Image:
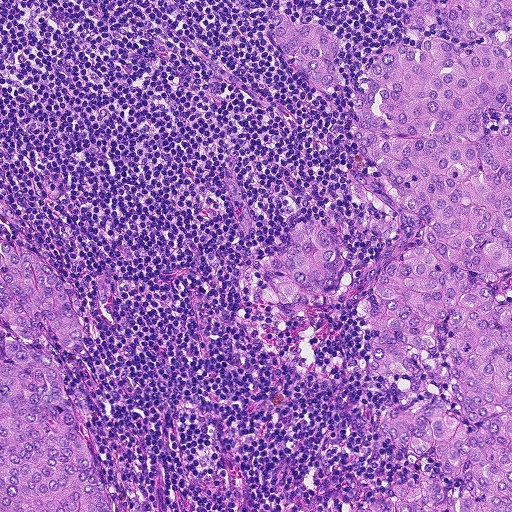
H&E-stained section of a sentinel lymph node (breast cancer), from a whole-slide image, viewed at about 10×: the field is about 0.46 mm across.
Question:
Which parts of this field are metastatic tumour? Answer with the outline of each region, in pixels.
Answer:
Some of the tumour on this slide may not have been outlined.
Outlines of five tumour regions, largest first (closed clockwise paths, crop pixels): region 1: (419, 0), (511, 0), (511, 511), (349, 511), (425, 481), (465, 495), (431, 447), (416, 454), (377, 423), (434, 395), (471, 427), (443, 321), (424, 370), (377, 378), (358, 299), (422, 244), (350, 128), (382, 50), (453, 38), (440, 9), (417, 26), (408, 12); region 2: (0, 243), (53, 271), (71, 300), (83, 342), (64, 349), (42, 325), (39, 335), (60, 374), (113, 510), (0, 511); region 3: (300, 219), (324, 222), (334, 229), (345, 250), (355, 258), (344, 260), (332, 292), (322, 293), (313, 302), (301, 306), (289, 306), (242, 293), (240, 280), (245, 268), (254, 260), (265, 255), (288, 250), (291, 227); region 4: (270, 8), (282, 12), (297, 24), (320, 23), (330, 28), (337, 37), (332, 61), (336, 73), (335, 84), (327, 93), (316, 89), (307, 81), (270, 37), (262, 16); region 5: (134, 496), (141, 511), (132, 511), (131, 500).
The annotated tumour makes up about 35% of the crop.